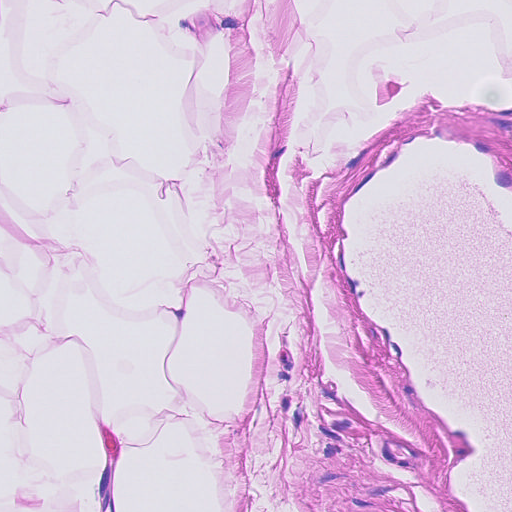
Lymph node section stained with H&E, from a whole-slide image of a breast-cancer sentinel node. Magnification about 20×, about 0.23 mm across the frame.